Question: 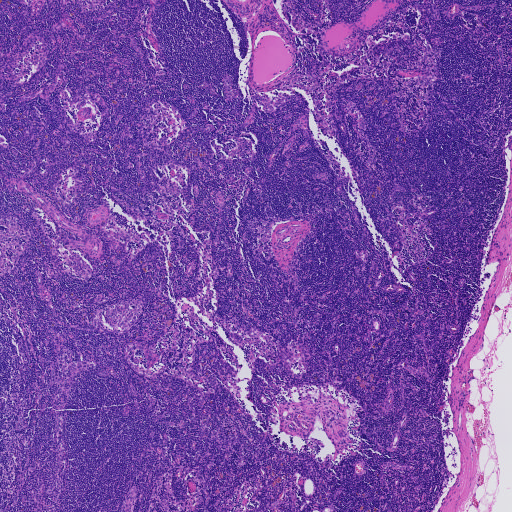
At roughly what magnification is this field shown?

Choices:
 (A) about 2.5×
 (B) about 20×
 (C) about 40×
 (D) about 10×
 (E) about 5×

Answer: (A) about 2.5×
H&E-stained section of a sentinel lymph node (breast cancer), from a whole-slide image, viewed at about 2.5×: the field is about 1.9 mm across.